Image:
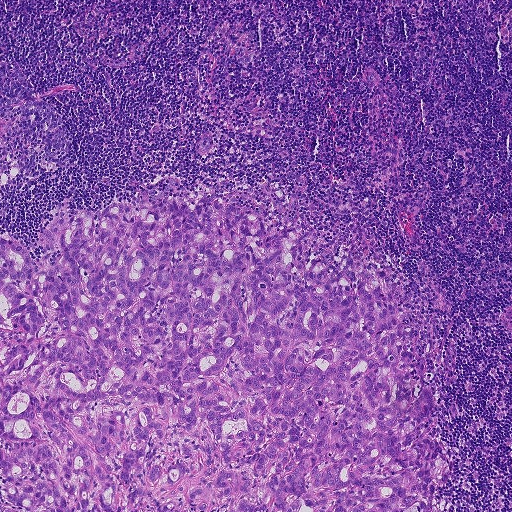
This is a crop of a whole-slide image: an H&E-stained breast-cancer sentinel lymph node section at roughly 5× magnification (the crop spans about 0.93 mm).
Question:
Outline the metastatic carcinoma in this image, as closed paths of (x, y) pixel coordinates.
Answer:
The outlined metastatic tumour's edge, as a closed clockwise path of 20 points: (181, 197), (191, 209), (209, 197), (297, 229), (310, 258), (332, 267), (348, 257), (404, 274), (412, 300), (400, 320), (434, 375), (428, 435), (446, 450), (449, 482), (424, 511), (0, 511), (5, 232), (35, 260), (59, 201), (99, 211).
The annotated tumour makes up about 45% of the crop.